H&E-stained section of a sentinel lymph node (breast cancer), from a whole-slide image, viewed at about 5×: the field is about 1 mm across.
Question: 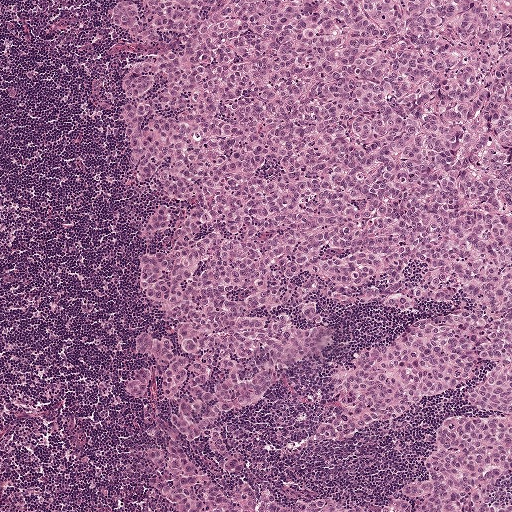
Roughly what share of this field is metastatic tumour?

Choices:
 (A) none: no tumour is outlined
 (B) about 50% or more
 (C) about 25% to 45%
 (D) about 5% or less
 (E) about 10% to 20%

Answer: (B) about 50% or more
About 75% of the field is tumour.
One metastatic tumour region; its boundary, reduced to 11 corners and listed clockwise: (108, 0), (511, 0), (511, 511), (164, 511), (121, 386), (136, 358), (134, 336), (153, 317), (135, 291), (141, 211), (121, 176).